Question: 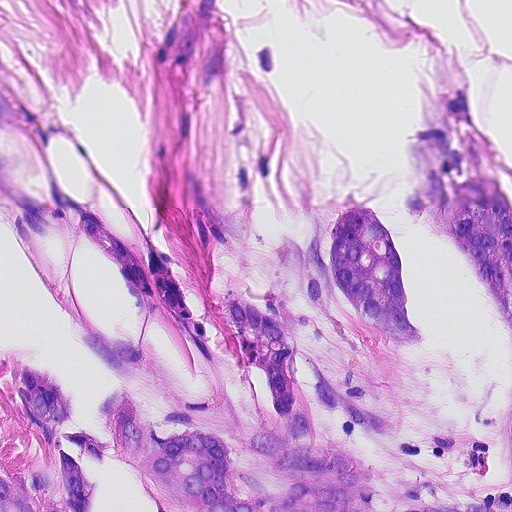
Lymph node section stained with H&E, from a whole-slide image of a breast-cancer sentinel node. Magnification about 20×, about 0.23 mm across the frame.
Roughly what share of this field is metastatic tumour?

Choices:
 (A) none: no tumour is outlined
 (B) about 10% to 20%
 (C) about 25% to 45%
 (D) about 5% or less
 (E) about 50% or more

Answer: (C) about 25% to 45%
About 30% of the field is tumour.
Three metastatic tumour regions, each outlined as a closed clockwise path in crop pixels (x, y), largest first: region 1: (364, 204), (394, 238), (426, 342), (402, 346), (362, 324), (357, 372), (398, 434), (360, 432), (370, 454), (484, 492), (506, 482), (511, 422), (511, 511), (169, 511), (115, 448), (111, 400), (126, 382), (148, 427), (174, 387), (160, 368), (92, 358), (79, 324), (148, 350), (204, 398), (272, 416), (274, 391), (231, 330), (225, 283), (274, 290), (329, 367), (348, 354), (357, 320), (339, 288), (320, 312), (306, 290), (311, 240), (318, 224), (326, 258), (341, 212); region 2: (464, 69), (475, 116), (500, 158), (511, 205), (511, 340), (504, 316), (475, 274), (442, 238), (399, 207), (409, 172), (406, 147), (416, 124); region 3: (10, 352), (69, 396), (70, 419), (59, 430), (84, 431), (104, 444), (101, 466), (79, 456), (66, 440), (61, 448), (80, 462), (90, 484), (86, 510), (0, 511), (0, 455), (8, 470), (32, 468), (44, 447), (14, 410).